Question: 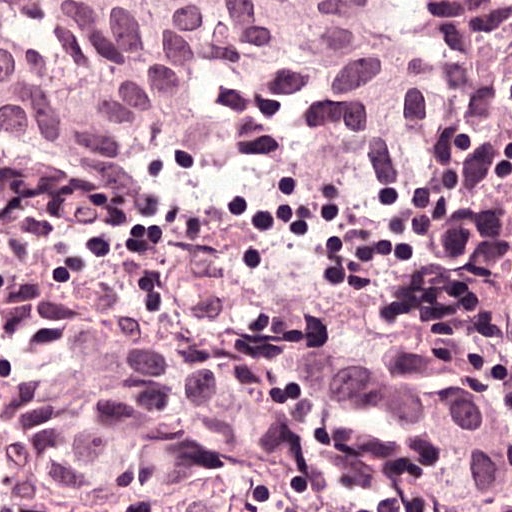
At roughly what magnification is this field shown?

Choices:
 (A) about 2.5×
 (B) about 40×
 (C) about 5×
 (D) about 20×
 (E) about 10×

Answer: (B) about 40×
This is a crop of a whole-slide image: an H&E-stained breast-cancer sentinel lymph node section at roughly 40× magnification (the crop spans about 0.12 mm).
Outlines of two tumour regions, largest first (closed clockwise paths, crop pixels): region 1: (0, 0), (511, 0), (511, 291), (385, 233), (279, 167), (245, 167), (170, 208), (135, 214), (67, 186), (4, 136); region 2: (95, 294), (149, 294), (236, 335), (452, 347), (511, 382), (511, 504), (427, 511), (324, 457), (183, 463), (145, 482), (39, 476), (17, 444), (11, 397), (36, 366), (77, 344).
About 70% of the image area is annotated as tumour.